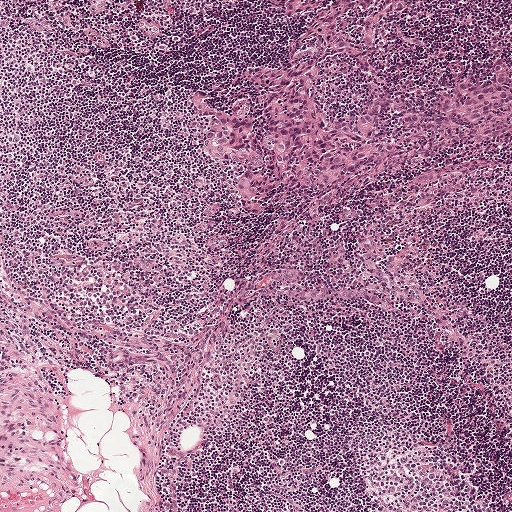
This is a crop of a whole-slide image: an H&E-stained breast-cancer sentinel lymph node section at roughly 5× magnification (the crop spans about 1 mm).
Question: Where is the metastatic tumour in this field?
Answer: Tumour region outline (a closed clockwise path, crop pixels): (284, 0), (511, 0), (511, 106), (346, 180), (281, 190), (263, 214), (249, 217), (228, 186), (236, 167), (198, 151), (200, 120), (184, 101), (197, 91), (222, 111), (238, 71), (282, 61), (299, 29), (281, 12).
Tumour covers about 15% of the frame.